Question: 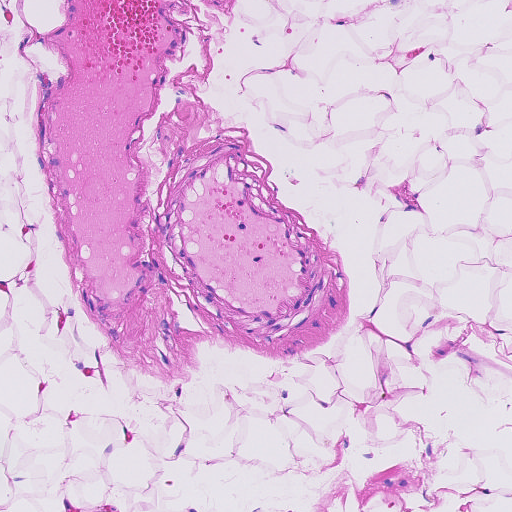
At roughly what magnification is this field shown?

Choices:
 (A) about 10×
 (B) about 5×
 (C) about 2.5×
 (D) about 40×
 (E) about 20×

Answer: (A) about 10×
H&E-stained section of a sentinel lymph node (breast cancer), from a whole-slide image, viewed at about 10×: the field is about 0.46 mm across.